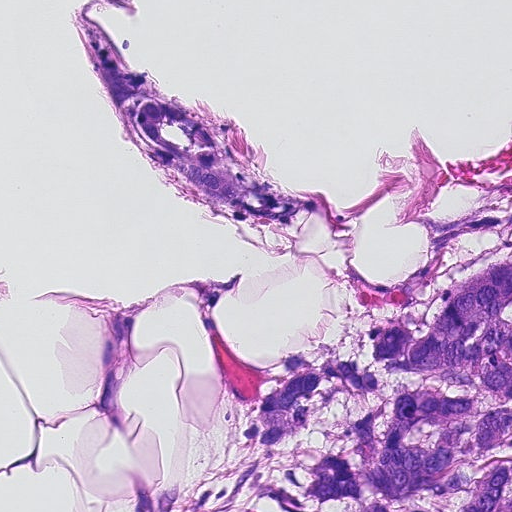
H&E-stained section of a sentinel lymph node (breast cancer), from a whole-slide image, viewed at about 20×: the field is about 0.23 mm across.
This field holds annotated metastatic tumour.
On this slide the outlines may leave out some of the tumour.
Outlines of two tumour regions, largest first (closed clockwise paths, crop pixels): region 1: (135, 0), (140, 16), (105, 8), (98, 24), (121, 58), (328, 198), (374, 278), (422, 268), (438, 224), (506, 199), (511, 511), (123, 511), (92, 295), (162, 298), (126, 366), (164, 508), (332, 320), (344, 276), (310, 218), (244, 230), (176, 199), (128, 145), (68, 16); region 2: (26, 453), (39, 454), (34, 462), (4, 476), (0, 482), (0, 460).
The annotated tumour makes up about 35% of the crop.